Question: 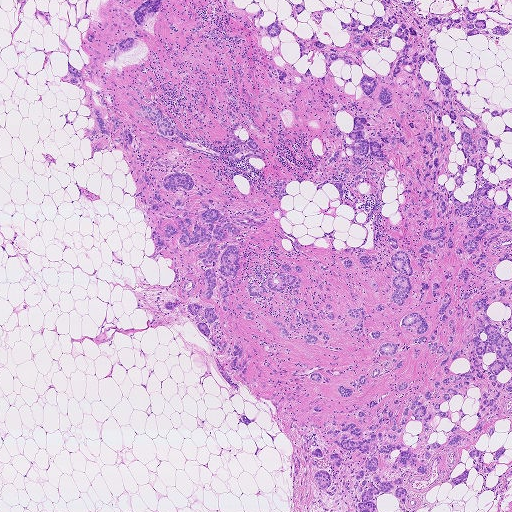
A 1.9-mm field of an H&E-stained sentinel lymph node from a breast-cancer patient (whole-slide image), shown at about 2.5×.
About how much of this crop is taken up by metastatic carcinoma?

Choices:
 (A) about 25% to 45%
 (B) none: no tumour is outlined
 (C) about 50% or more
 (D) about 5% or less
 (E) about 10% to 20%

Answer: (A) about 25% to 45%
Outlines of eight tumour regions, largest first (closed clockwise paths, crop pixels): region 1: (397, 14), (485, 129), (511, 107), (511, 262), (465, 252), (463, 301), (455, 254), (469, 216), (440, 218), (429, 198), (419, 213), (384, 162), (365, 158), (342, 202), (316, 187), (350, 160), (325, 162), (342, 146), (331, 126), (362, 114), (375, 140), (409, 114), (427, 129), (416, 79), (395, 77), (388, 110), (377, 88), (344, 91), (357, 65), (297, 60), (267, 26), (315, 30), (343, 46), (339, 20); region 2: (511, 282), (511, 393), (490, 438), (458, 434), (469, 451), (502, 445), (490, 474), (453, 486), (461, 446), (430, 450), (422, 475), (378, 452), (404, 506), (382, 491), (374, 511), (325, 511), (314, 472), (331, 464), (309, 455), (340, 448), (309, 427), (334, 414), (335, 429), (392, 406), (402, 380), (398, 425), (434, 391), (444, 356), (423, 343), (411, 358), (401, 317), (419, 313), (447, 349), (446, 291), (463, 311), (452, 353), (468, 355), (472, 303), (502, 302); region 3: (67, 60), (77, 68), (90, 63), (102, 83), (105, 98), (127, 120), (127, 97), (124, 90), (141, 101), (160, 106), (186, 136), (214, 149), (235, 152), (241, 145), (225, 147), (224, 143), (235, 134), (253, 140), (267, 159), (254, 157), (238, 161), (185, 148), (164, 138), (139, 115), (132, 116), (137, 138), (127, 149), (120, 149), (103, 137), (91, 140), (86, 128), (89, 118), (93, 118), (86, 106), (83, 90), (60, 80), (67, 68); region 4: (495, 2), (504, 14), (511, 17), (511, 35), (500, 36), (493, 34), (488, 28), (481, 30), (481, 34), (467, 36), (466, 32), (458, 28), (449, 28), (447, 31), (446, 25), (431, 26), (426, 21), (434, 15), (449, 18), (453, 12), (468, 6), (474, 12), (481, 10), (489, 8); region 5: (385, 342), (398, 345), (397, 351), (394, 356), (397, 362), (405, 358), (402, 367), (374, 379), (369, 380), (363, 385), (359, 384), (358, 389), (354, 392), (351, 397), (340, 396), (337, 388), (341, 383), (348, 388), (353, 388), (354, 386), (352, 382), (354, 379), (358, 379), (359, 375), (368, 375), (371, 369), (376, 367), (390, 368), (395, 364), (391, 363), (388, 357), (379, 355), (379, 344); region 6: (163, 0), (154, 16), (142, 24), (138, 31), (135, 46), (129, 51), (117, 51), (113, 53), (110, 52), (110, 44), (129, 37), (135, 31), (137, 24), (132, 10), (145, 1); region 7: (177, 172), (189, 175), (193, 187), (189, 191), (178, 187), (178, 190), (173, 192), (167, 191), (162, 186), (167, 175); region 8: (230, 0), (255, 0), (264, 12), (263, 17), (255, 19), (251, 18), (250, 13), (233, 4).
Two more tumour regions are annotated: one covers under 5% of the frame and lies mostly in its left half; one covers under 5% of the frame and lies mostly in its bottom right.
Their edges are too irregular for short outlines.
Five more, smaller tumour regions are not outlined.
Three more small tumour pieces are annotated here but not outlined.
About 25% of the field is tumour.
Question: 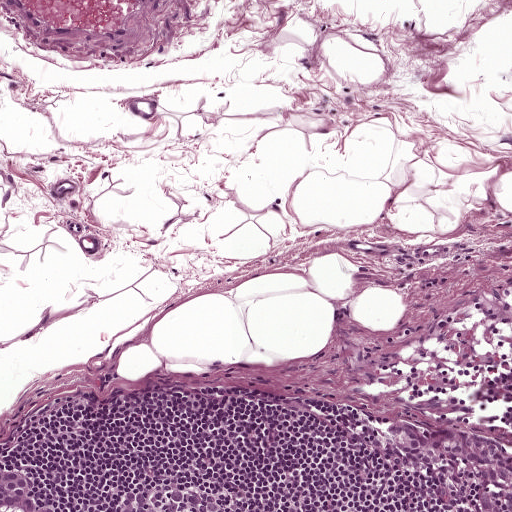
Lymph node section stained with H&E, from a whole-slide image of a breast-cancer sentinel node. Magnification about 10×, about 0.5 mm across the frame.
About how much of this crop is taken up by metastatic carcinoma?

Choices:
 (A) about 10% to 20%
 (B) about 25% to 45%
 (C) about 50% or more
 (D) about 5% or less
 (E) none: no tumour is outlined

Answer: (D) about 5% or less
About 5% of the field is tumour.
Boundaries of two metastatic tumour regions, simplified and listed clockwise, largest first: region 1: (397, 414), (472, 431), (511, 445), (511, 511), (472, 511), (451, 486), (420, 480), (394, 468), (382, 430); region 2: (0, 462), (6, 462), (46, 471), (69, 508), (67, 511), (0, 511).
Question: 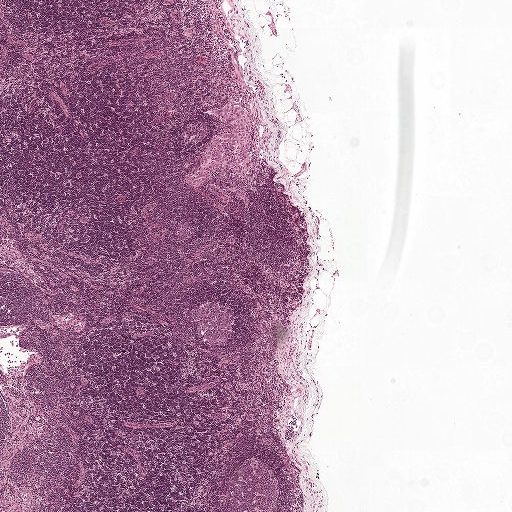
A 2.0-mm field of an H&E-stained sentinel lymph node from a breast-cancer patient (whole-slide image), shown at about 2.5×.
About how much of this crop is taken up by metastatic carcinoma?

Choices:
 (A) none: no tumour is outlined
 (B) about 10% to 20%
 (C) about 25% to 45%
 (D) about 5% or less
 (E) about 50% or more

Answer: (D) about 5% or less
Under 5% of the field is tumour.
Tumour region outline (a closed clockwise path, crop pixels): (230, 102), (242, 105), (252, 115), (254, 168), (250, 174), (239, 176), (223, 165), (205, 184), (199, 187), (194, 187), (185, 182), (184, 178), (200, 166), (214, 139), (221, 134), (232, 132), (227, 122), (210, 111).
Question: 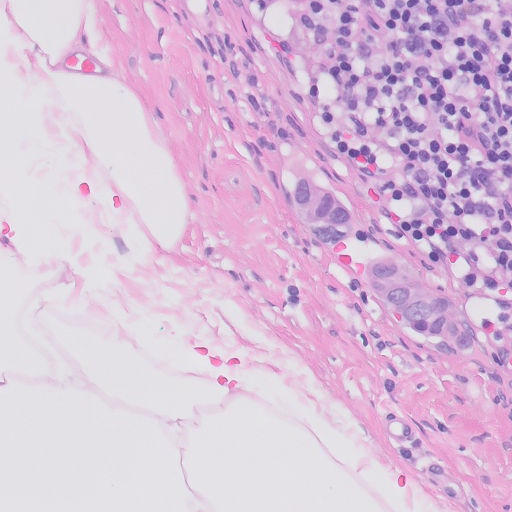
This is a crop of a whole-slide image: an H&E-stained breast-cancer sentinel lymph node section at roughly 20× magnification (the crop spans about 0.26 mm).
About how much of this crop is taken up by metastatic carcinoma?

Choices:
 (A) none: no tumour is outlined
 (B) about 10% to 20%
 (C) about 25% to 45%
 (D) about 5% or less
 (E) about 50% or more

Answer: (D) about 5% or less
About 5% of the field is tumour.
Outlines of two tumour regions, largest first (closed clockwise paths, crop pixels): region 1: (392, 255), (408, 265), (450, 304), (458, 316), (470, 324), (477, 338), (472, 352), (460, 360), (446, 360), (410, 334), (393, 310), (358, 282), (354, 268), (362, 256); region 2: (304, 170), (318, 182), (334, 190), (347, 200), (355, 212), (355, 226), (350, 239), (336, 246), (323, 246), (302, 228), (288, 202), (284, 187), (290, 172).